Question: 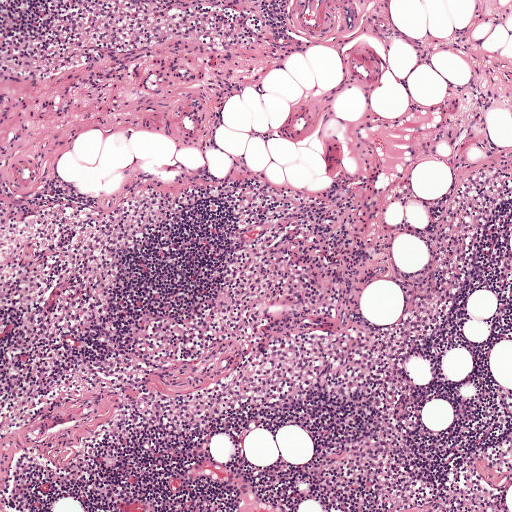
About what magnification does this crop show?

Choices:
 (A) about 5×
 (B) about 20×
 (C) about 2.5×
 (D) about 10×
 (E) about 40×

Answer: (A) about 5×
Lymph node section stained with H&E, from a whole-slide image of a breast-cancer sentinel node. Magnification about 5×, about 1 mm across the frame.